Image:
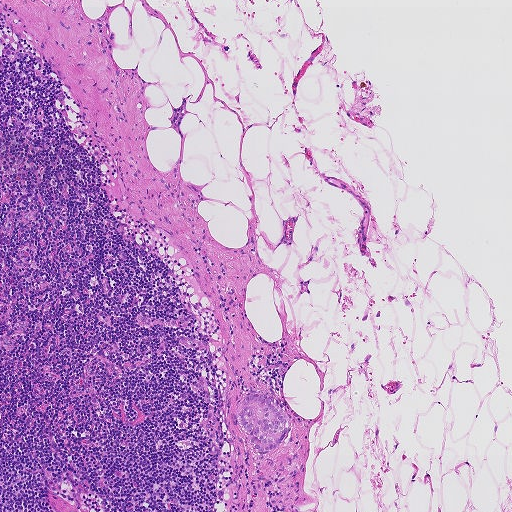
A 0.93-mm field of an H&E-stained sentinel lymph node from a breast-cancer patient (whole-slide image), shown at about 5×.
Question:
Where is the metastatic tumour in this field? Give each region's outline as (x, y) pixel points.
Answer:
One metastatic tumour region; its boundary, reduced to 11 corners and listed clockwise: (250, 394), (263, 394), (275, 399), (288, 421), (288, 434), (282, 445), (271, 453), (258, 453), (239, 426), (236, 418), (244, 397).
The annotated tumour makes up under 5% of the crop.